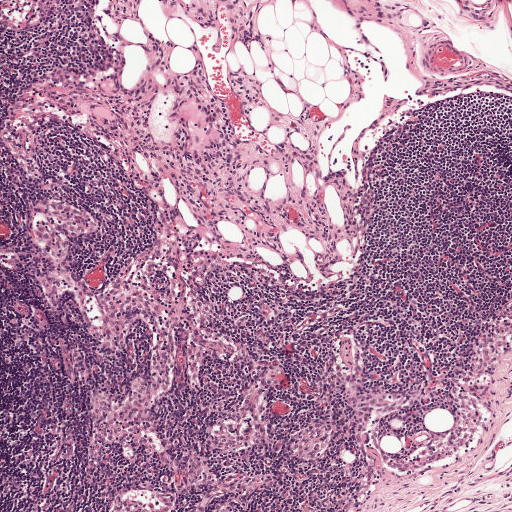
H&E-stained section of a sentinel lymph node (breast cancer), from a whole-slide image, viewed at about 5×: the field is about 1 mm across.